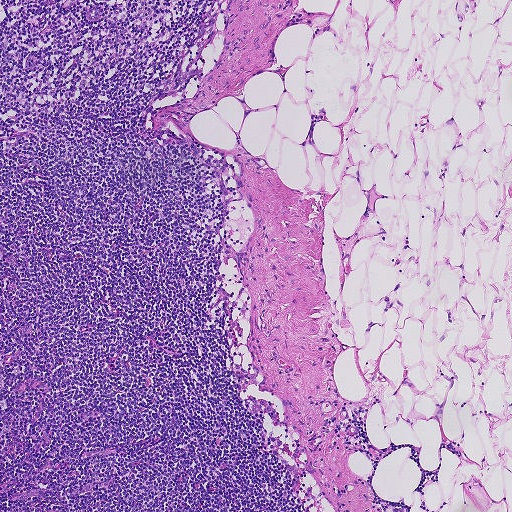
Lymph node section stained with H&E, from a whole-slide image of a breast-cancer sentinel node. Magnification about 5×, about 0.93 mm across the frame.